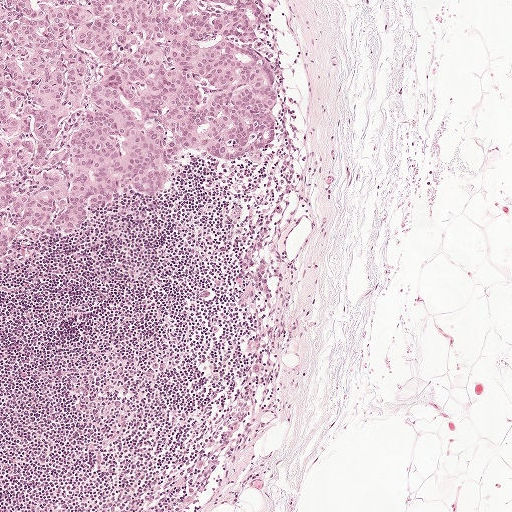
Lymph node section stained with H&E, from a whole-slide image of a breast-cancer sentinel node. Magnification about 5×, about 1 mm across the frame.
Question: Is any metastatic breast cancer visible in this crop?
Answer: Yes.
Tumour region outline (a closed clockwise path, crop pixels): (0, 0), (260, 0), (272, 24), (254, 49), (279, 94), (274, 145), (262, 167), (180, 152), (159, 197), (119, 198), (64, 240), (24, 229), (0, 269).
About 20% of the image area is annotated as tumour.

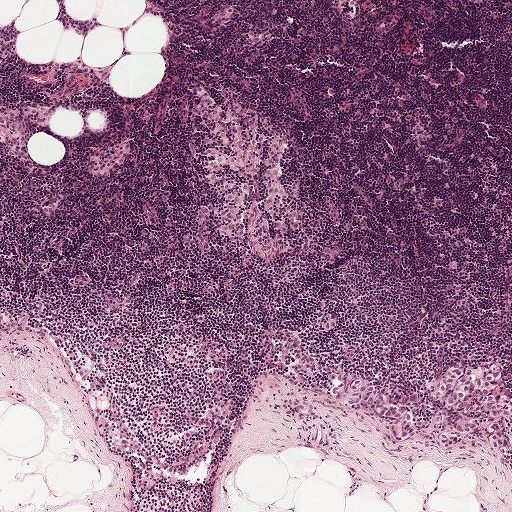
H&E-stained section of a sentinel lymph node (breast cancer), from a whole-slide image, viewed at about 5×: the field is about 1 mm across.
Question: Is any metastatic breast cancer visible in this crop?
Answer: Yes.
Boundaries of two metastatic tumour regions, simplified and listed clockwise, largest first: region 1: (480, 358), (498, 362), (506, 368), (507, 384), (511, 392), (511, 456), (497, 452), (484, 424), (468, 434), (457, 448), (450, 450), (436, 445), (431, 432), (432, 408), (427, 391), (431, 379), (460, 360); region 2: (362, 372), (391, 392), (417, 390), (418, 402), (409, 405), (412, 406), (418, 420), (416, 434), (405, 437), (395, 437), (390, 428), (380, 419), (347, 406), (333, 397), (330, 392), (333, 383).
The annotated tumour makes up about 5% of the crop.

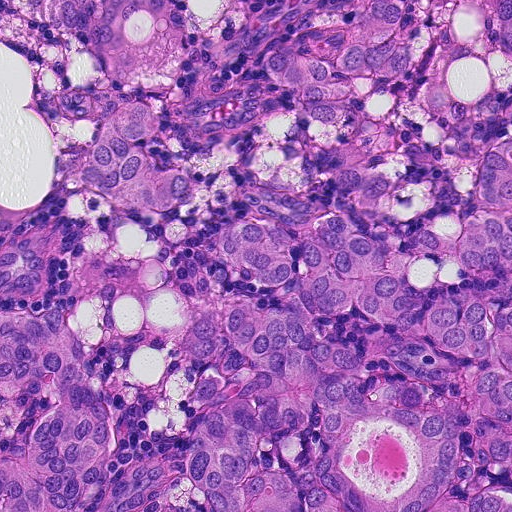
H&E-stained section of a sentinel lymph node (breast cancer), from a whole-slide image, viewed at about 20×: the field is about 0.23 mm across.
Question: Is any metastatic breast cancer visible in this crop?
Answer: Yes.
Two metastatic tumour regions, each outlined as a closed clockwise path in crop pixels (x, y), largest first: region 1: (408, 12), (418, 66), (369, 89), (392, 191), (362, 224), (460, 235), (511, 135), (511, 511), (0, 511), (0, 459), (53, 408), (0, 391), (16, 227), (60, 234), (110, 468), (188, 443), (174, 360), (232, 292), (228, 219), (301, 231), (341, 201), (346, 141), (260, 74), (264, 46); region 2: (479, 0), (511, 0), (511, 59), (500, 54), (476, 15).
About 55% of this field is tumour.

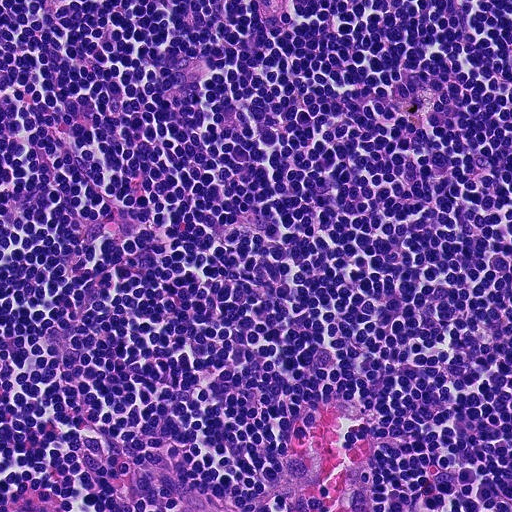
Lymph node section stained with H&E, from a whole-slide image of a breast-cancer sentinel node. Magnification about 20×, about 0.23 mm across the frame.
Question: Is any metastatic breast cancer visible in this crop?
Answer: No: no metastatic tumour is outlined anywhere in this field.